Question: 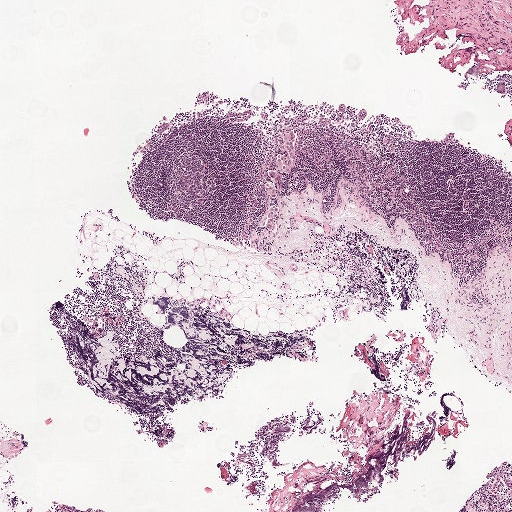
This is a crop of a whole-slide image: an H&E-stained breast-cancer sentinel lymph node section at roughly 2.5× magnification (the crop spans about 2.0 mm).
Roughly what share of this field is metastatic tumour?

Choices:
 (A) about 5% or less
 (B) none: no tumour is outlined
 (C) about 10% to 20%
 (D) about 50% or more
 (E) about 25% to 45%

Answer: (A) about 5% or less
Under 5% of the field is tumour.
The outlined metastatic tumour's edge, as a closed clockwise path of 23 points: (293, 130), (295, 135), (293, 143), (295, 165), (291, 173), (283, 176), (284, 184), (282, 188), (270, 200), (270, 204), (277, 208), (276, 220), (272, 231), (268, 231), (264, 228), (267, 215), (264, 187), (270, 180), (269, 173), (275, 170), (278, 151), (281, 149), (281, 135).